A 0.46-mm field of an H&E-stained sentinel lymph node from a breast-cancer patient (whole-slide image), shown at about 10×.
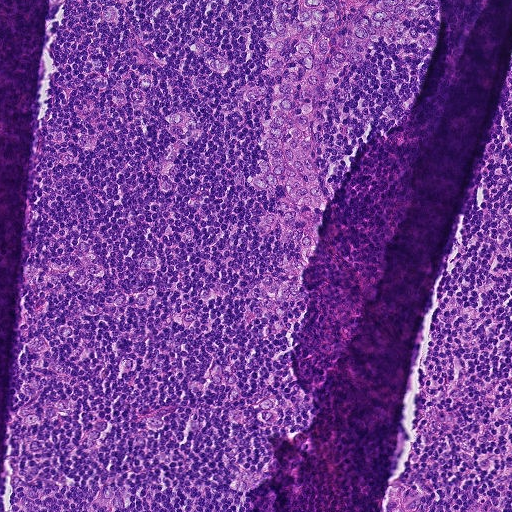
This field holds annotated metastatic tumour.
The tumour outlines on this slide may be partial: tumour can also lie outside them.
Boundaries of two metastatic tumour regions, simplified and listed clockwise, largest first: region 1: (43, 0), (442, 0), (433, 54), (378, 51), (325, 110), (328, 211), (290, 358), (312, 424), (271, 436), (243, 511), (4, 511); region 2: (511, 45), (511, 511), (380, 511), (420, 334).
The annotated tumour makes up about 70% of the crop.